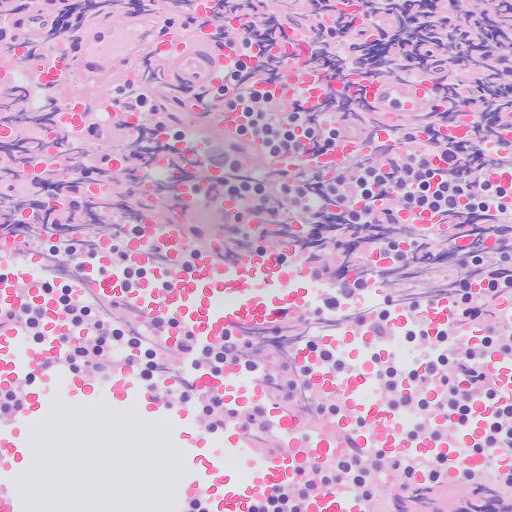
A 0.26-mm field of an H&E-stained sentinel lymph node from a breast-cancer patient (whole-slide image), shown at about 20×.